H&E-stained section of a sentinel lymph node (breast cancer), from a whole-slide image, viewed at about 2.5×: the field is about 2.0 mm across.
Image:
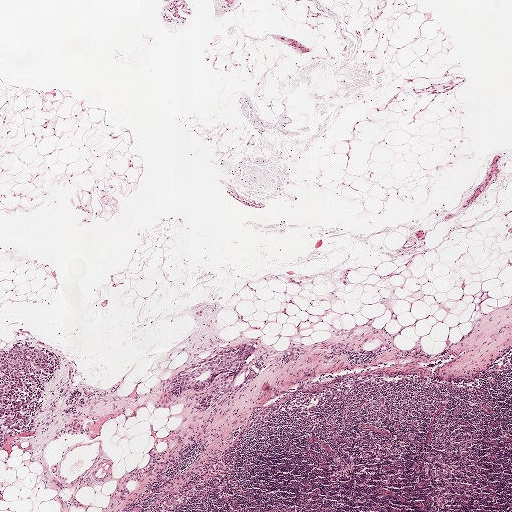
Question:
Is there metastatic carcinoma in this field?
Answer:
Yes.
Two metastatic tumour regions, each outlined as a closed clockwise path in crop pixels (x, y), largest first: region 1: (24, 341), (52, 349), (59, 366), (54, 378), (43, 388), (38, 416), (29, 425), (20, 429), (6, 429), (0, 435), (0, 348), (10, 349), (15, 342); region 2: (249, 344), (257, 346), (258, 349), (243, 362), (233, 386), (210, 408), (196, 411), (194, 406), (228, 377), (227, 372), (217, 374), (206, 389), (198, 394), (185, 394), (177, 399), (168, 395), (169, 384), (179, 373), (194, 368), (232, 348).
Under 5% of the image area is annotated as tumour.